Image:
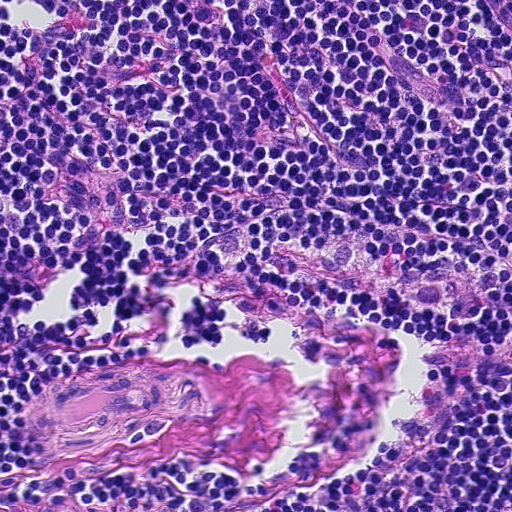
A 0.23-mm field of an H&E-stained sentinel lymph node from a breast-cancer patient (whole-slide image), shown at about 20×.
Question:
Is any metastatic breast cancer visible in this crop?
Answer:
No. No metastatic tumour is outlined in this field.